Image:
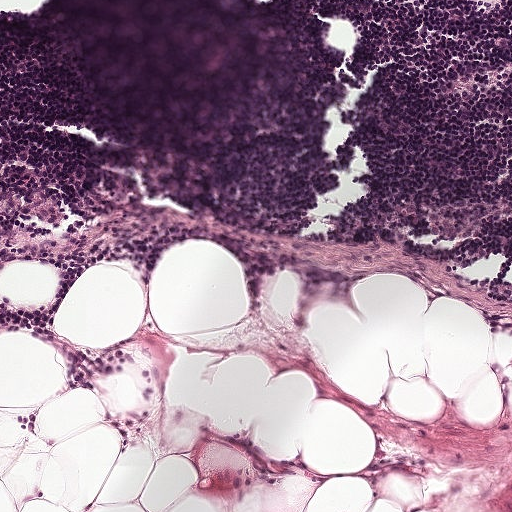
H&E-stained section of a sentinel lymph node (breast cancer), from a whole-slide image, viewed at about 10×: the field is about 0.5 mm across.
Question:
Is any metastatic breast cancer visible in this crop?
Answer:
No. No metastatic tumour is outlined in this field.